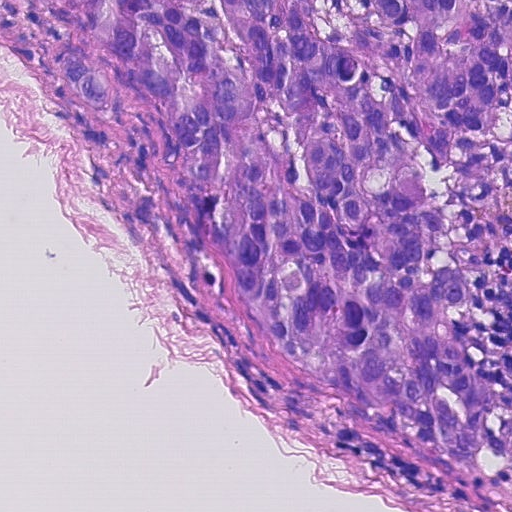
This is a crop of a whole-slide image: an H&E-stained breast-cancer sentinel lymph node section at roughly 20× magnification (the crop spans about 0.23 mm).
Question: Does this lymph node field contain metastatic tumour?
Answer: Yes.
The outlined metastatic tumour's edge, as a closed clockwise path of 21 points: (511, 0), (511, 108), (506, 82), (488, 144), (511, 176), (511, 248), (485, 253), (464, 278), (471, 309), (450, 334), (511, 411), (511, 470), (471, 476), (426, 458), (355, 392), (295, 370), (202, 280), (160, 226), (137, 132), (82, 99), (63, 5).
The annotated tumour makes up about 55% of the crop.